Question: 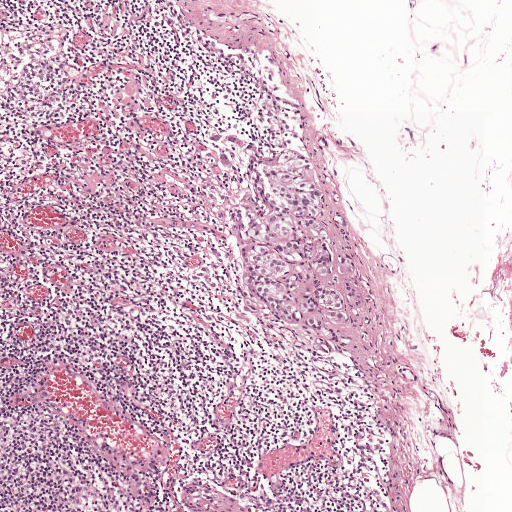
A 1-mm field of an H&E-stained sentinel lymph node from a breast-cancer patient (whole-slide image), shown at about 5×.
What fraction of the image area is metastatic tumour?

Choices:
 (A) about 5% or less
 (B) about 10% to 20%
 (C) about 50% or more
 (D) none: no tumour is outlined
 (E) about 25% to 45%

Answer: (A) about 5% or less
About 5% of the field is tumour.
Four metastatic tumour regions, each outlined as a closed clockwise path in crop pixels (x, y), largest first: region 1: (286, 149), (304, 153), (325, 192), (328, 250), (346, 250), (353, 262), (350, 276), (317, 273), (320, 285), (340, 290), (351, 318), (320, 326), (314, 332), (306, 326), (306, 316), (293, 323), (251, 314), (243, 302), (244, 273), (247, 230), (259, 202), (251, 174); region 2: (233, 134), (257, 149), (251, 152), (235, 144), (229, 150), (228, 169), (219, 159), (224, 136); region 3: (344, 280), (360, 287), (367, 301), (358, 307), (351, 302), (345, 291); region 4: (206, 266), (212, 278), (204, 280), (194, 281), (190, 275).
Question: 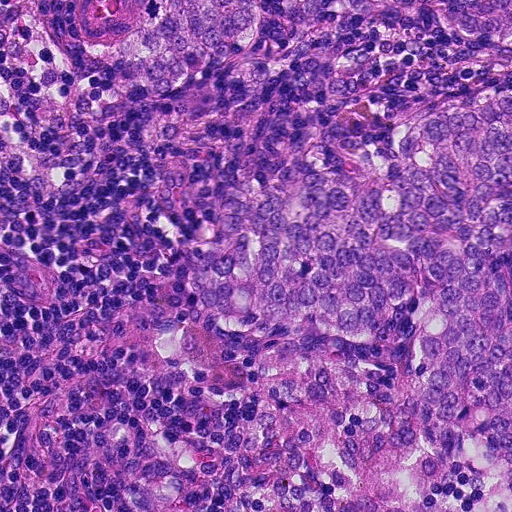
H&E-stained section of a sentinel lymph node (breast cancer), from a whole-slide image, viewed at about 20×: the field is about 0.23 mm across.
What fraction of the image area is metastatic tumour?

Choices:
 (A) about 5% or less
 (B) about 10% to 20%
 (C) about 25% to 45%
 (D) none: no tumour is outlined
 (E) about 50% or more

Answer: (E) about 50% or more
About 50% of the field is tumour.
Two metastatic tumour regions, each outlined as a closed clockwise path in crop pixels (x, y), largest first: region 1: (511, 79), (511, 511), (243, 511), (236, 465), (248, 361), (198, 310), (180, 242), (258, 170), (362, 152), (450, 88); region 2: (77, 0), (511, 0), (511, 55), (384, 16), (310, 16), (274, 28), (183, 86), (147, 90), (82, 42).
Question: 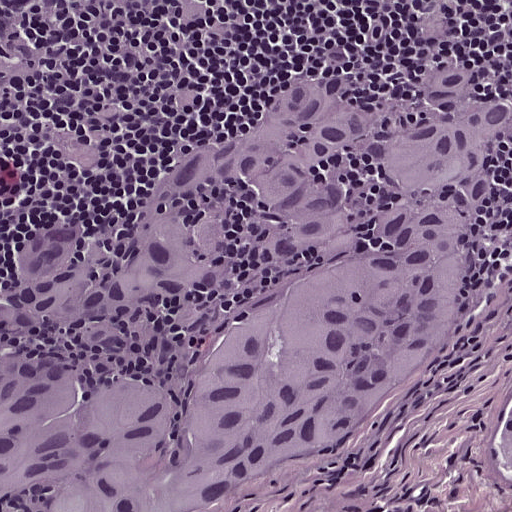
Lymph node section stained with H&E, from a whole-slide image of a breast-cancer sentinel node. Magnification about 20×, about 0.25 mm across the frame.
What fraction of the image area is metastatic tumour?

Choices:
 (A) about 10% to 20%
 (B) about 5% or less
 (C) none: no tumour is outlined
 (D) about 50% or more
 (E) about 25% to 45%

Answer: (D) about 50% or more
About 60% of the field is tumour.
Outlines of two tumour regions, largest first (closed clockwise paths, crop pixels): region 1: (460, 54), (474, 55), (474, 87), (511, 93), (511, 136), (485, 156), (496, 200), (476, 212), (472, 288), (437, 374), (374, 442), (250, 509), (28, 511), (28, 493), (0, 509), (0, 277), (32, 222), (78, 222), (78, 259), (117, 254), (164, 174), (320, 79), (410, 100), (435, 60); region 2: (511, 395), (511, 464), (492, 460), (497, 415).
Question: 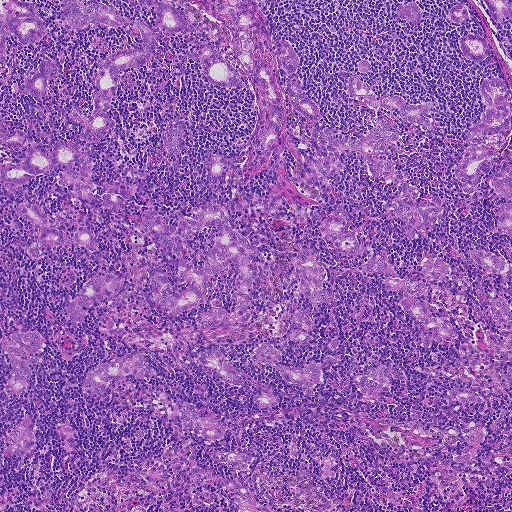
This is a crop of a whole-slide image: an H&E-stained breast-cancer sentinel lymph node section at roughly 5× magnification (the crop spans about 0.93 mm).
What fraction of the image area is metastatic tumour?

Choices:
 (A) about 25% to 45%
 (B) about 50% or more
 (C) about 5% or less
 (D) about 10% to 20%
 (E) none: no tumour is outlined

Answer: (D) about 10% to 20%
The eight largest tumour regions' boundaries, simplified and listed clockwise, largest first: region 1: (208, 201), (223, 212), (222, 221), (232, 222), (238, 232), (257, 247), (253, 251), (257, 274), (249, 305), (251, 322), (211, 328), (194, 322), (194, 316), (211, 308), (234, 309), (236, 300), (230, 299), (237, 277), (232, 264), (208, 280), (207, 297), (193, 308), (171, 314), (156, 304), (153, 274), (164, 274), (173, 296), (179, 296), (191, 278), (180, 283), (176, 278), (176, 255), (146, 230), (143, 212), (154, 208), (164, 224), (175, 226); region 2: (216, 0), (255, 0), (274, 52), (280, 38), (291, 45), (297, 58), (301, 86), (320, 108), (321, 115), (317, 120), (310, 122), (298, 114), (287, 96), (286, 73), (276, 60), (285, 129), (272, 154), (263, 157), (255, 146), (262, 119), (260, 105), (232, 51), (230, 29), (215, 14); region 3: (64, 0), (77, 0), (84, 7), (98, 3), (152, 28), (157, 10), (139, 1), (165, 0), (183, 12), (187, 25), (176, 32), (154, 29), (155, 44), (148, 57), (144, 63), (118, 74), (117, 90), (105, 112), (115, 122), (113, 130), (94, 144), (81, 139), (79, 132), (83, 126), (72, 118), (72, 111), (85, 116), (92, 114), (95, 108), (93, 86), (104, 59), (115, 51), (137, 46), (141, 40), (123, 26), (95, 22), (76, 29), (69, 26); region 4: (68, 141), (91, 146), (92, 176), (98, 185), (115, 180), (141, 191), (115, 212), (105, 208), (100, 187), (92, 202), (87, 204), (68, 188), (56, 185), (66, 167), (54, 167), (5, 191), (0, 174), (3, 168), (25, 158), (30, 147), (42, 145), (50, 152), (56, 142); region 5: (498, 79), (508, 88), (511, 125), (490, 136), (489, 143), (499, 152), (488, 171), (492, 174), (501, 167), (511, 165), (511, 202), (493, 191), (488, 174), (482, 177), (475, 192), (462, 192), (454, 173), (469, 148), (470, 127), (485, 112), (487, 105), (480, 86), (484, 80); region 6: (373, 118), (379, 119), (387, 129), (397, 134), (398, 140), (393, 142), (396, 146), (374, 156), (388, 159), (392, 170), (398, 171), (402, 182), (419, 191), (419, 197), (414, 201), (428, 199), (432, 195), (438, 195), (441, 200), (437, 217), (417, 239), (411, 240), (407, 236), (404, 223), (389, 214), (386, 209), (390, 198), (405, 197), (396, 181), (374, 175), (362, 155), (346, 146), (350, 141), (356, 140), (366, 134), (373, 124); region 7: (377, 252), (382, 254), (400, 279), (412, 276), (417, 278), (424, 288), (429, 313), (445, 321), (458, 334), (458, 340), (423, 346), (423, 324), (408, 315), (404, 310), (403, 304), (407, 293), (394, 291), (386, 284), (386, 278), (392, 277), (362, 272), (358, 267); region 8: (0, 0), (17, 0), (32, 4), (46, 29), (46, 36), (28, 45), (21, 44), (11, 33), (6, 38), (5, 52), (7, 66), (1, 69).
Region 1 encloses a non-tumour hole of about 10% of its area.
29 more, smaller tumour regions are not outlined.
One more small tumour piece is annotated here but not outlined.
About 20% of the field is tumour.